A 0.12-mm field of an H&E-stained sentinel lymph node from a breast-cancer patient (whole-slide image), shown at about 40×.
Image:
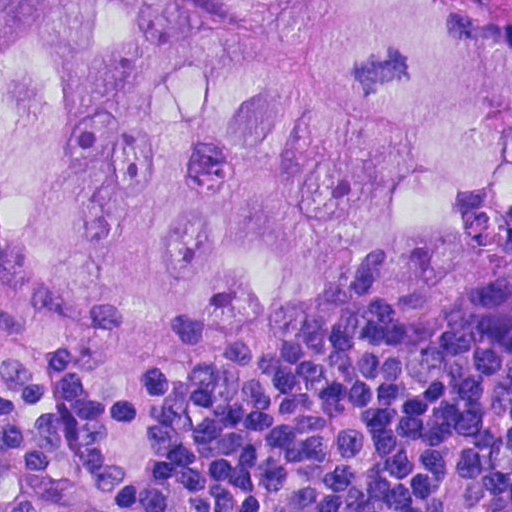
Question:
Where is the metastatic tumour in this field?
Answer:
One metastatic tumour region; its boundary, reduced to 12 corners and listed clockwise: (18, 0), (454, 0), (472, 28), (511, 46), (511, 238), (480, 258), (401, 266), (251, 336), (88, 321), (13, 289), (0, 272), (0, 18).
Tumour covers about 60% of the frame.